A 0.25-mm field of an H&E-stained sentinel lymph node from a breast-cancer patient (whole-slide image), shown at about 20×.
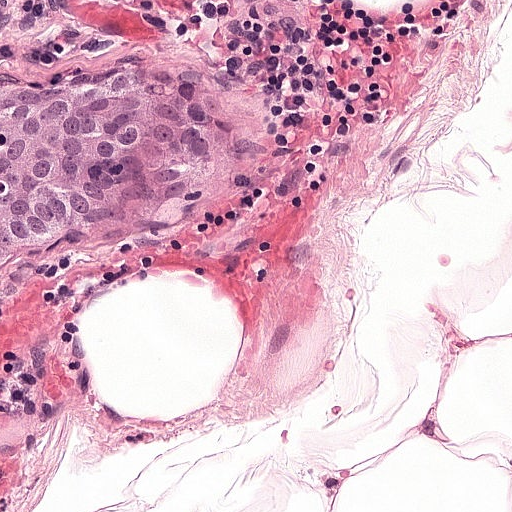
Tumour region outline (a closed clockwise path, crop pixels): (181, 61), (212, 74), (225, 90), (225, 109), (181, 192), (105, 220), (57, 250), (0, 264), (0, 83), (44, 78), (100, 83), (153, 63).
About 10% of the image area is annotated as tumour.